Lymph node section stained with H&E, from a whole-slide image of a breast-cancer sentinel node. Magnification about 10×, about 0.5 mm across the frame.
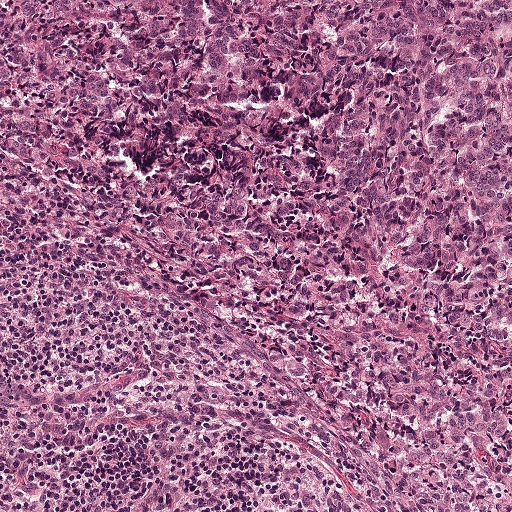
Tumour region outline (a closed clockwise path, crop pixels): (0, 0), (511, 0), (511, 511), (405, 511), (248, 446), (146, 396), (0, 289).
About 85% of this field is tumour.